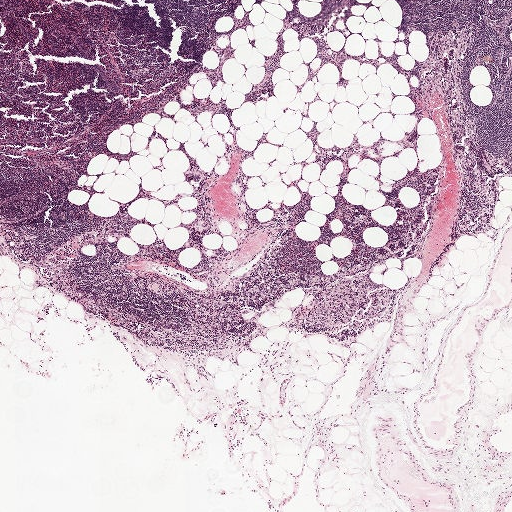
This is a crop of a whole-slide image: an H&E-stained breast-cancer sentinel lymph node section at roughly 2.5× magnification (the crop spans about 2.0 mm).